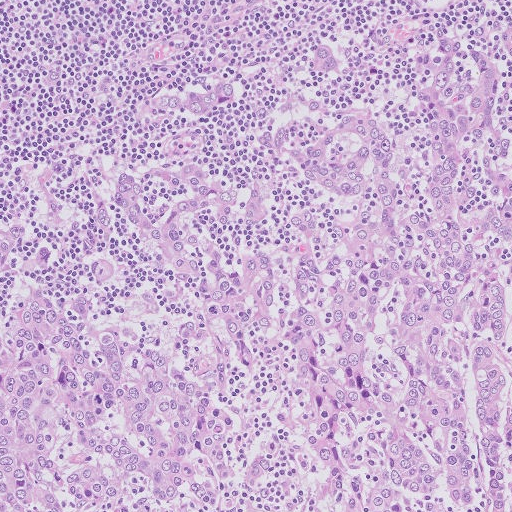
Lymph node section stained with H&E, from a whole-slide image of a breast-cancer sentinel node. Magnification about 10×, about 0.51 mm across the frame.
The outlined metastatic tumour's edge, as a closed clockwise path of 22 points: (511, 26), (511, 511), (0, 511), (0, 218), (77, 226), (84, 183), (206, 146), (199, 124), (144, 106), (230, 77), (238, 98), (216, 154), (250, 178), (255, 140), (325, 85), (294, 55), (309, 38), (343, 62), (324, 100), (368, 106), (417, 177), (411, 35).
About 75% of the image area is annotated as tumour.